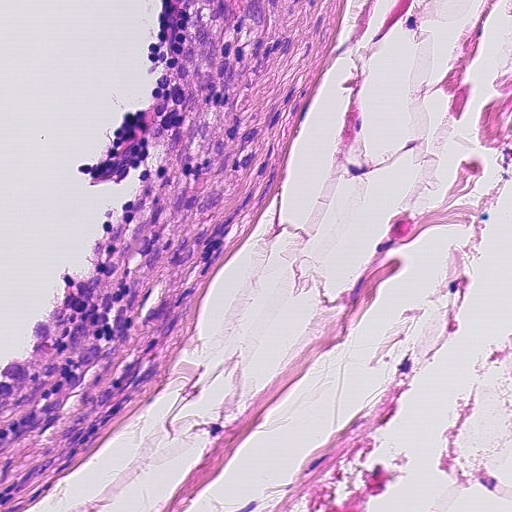
A 0.23-mm field of an H&E-stained sentinel lymph node from a breast-cancer patient (whole-slide image), shown at about 20×.
This field holds annotated metastatic tumour.
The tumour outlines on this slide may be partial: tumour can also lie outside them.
The outlined metastatic tumour's edge, as a closed clockwise path of 11 points: (165, 0), (322, 0), (270, 116), (238, 224), (166, 354), (91, 438), (3, 506), (0, 370), (46, 333), (96, 254), (143, 118).
About 25% of the image area is annotated as tumour.